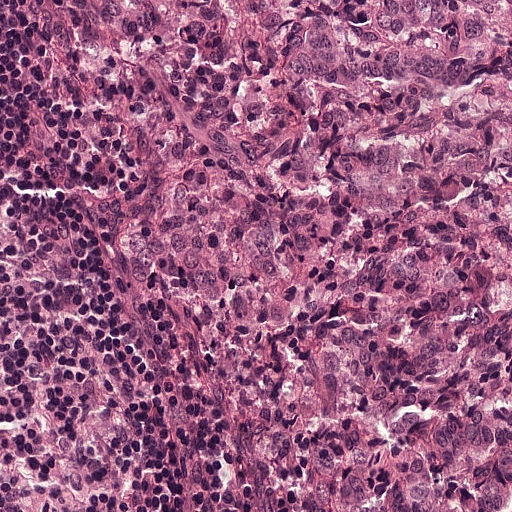
This is a crop of a whole-slide image: an H&E-stained breast-cancer sentinel lymph node section at roughly 20× magnification (the crop spans about 0.25 mm).
Question: Where is the metastatic tumour in this field?
Answer: Tumour region outline (a closed clockwise path, crop pixels): (52, 0), (511, 0), (511, 511), (262, 511), (211, 368), (190, 348), (190, 307), (170, 256), (150, 236), (150, 196), (120, 165), (110, 114).
About 70% of the image area is annotated as tumour.